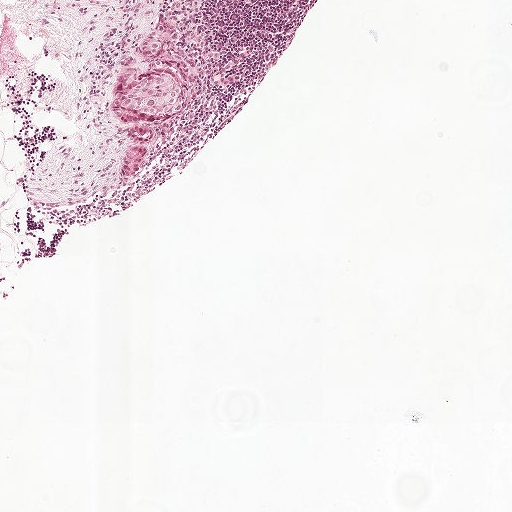
H&E-stained section of a sentinel lymph node (breast cancer), from a whole-slide image, viewed at about 5×: the field is about 1 mm across.
One metastatic tumour region; its boundary, reduced to 12 corners and listed clockwise: (163, 72), (178, 74), (182, 80), (186, 111), (176, 119), (149, 126), (131, 126), (108, 120), (104, 110), (109, 94), (127, 86), (134, 79).
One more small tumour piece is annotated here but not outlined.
Under 5% of the image area is annotated as tumour.